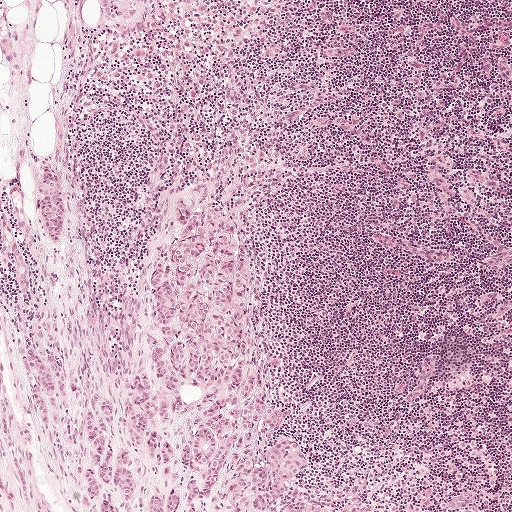
A 1-mm field of an H&E-stained sentinel lymph node from a breast-cancer patient (whole-slide image), shown at about 5×.
Question: Describe where the metastatic carcinoma lies in this crop.
Answer: Outlines of two tumour regions, largest first (closed clockwise paths, crop pixels): region 1: (30, 162), (62, 166), (84, 291), (122, 383), (142, 262), (171, 201), (194, 176), (236, 192), (269, 266), (268, 336), (291, 397), (287, 427), (310, 450), (312, 492), (348, 511), (4, 511), (0, 180); region 2: (99, 0), (158, 0), (155, 6), (149, 8), (135, 22), (125, 28), (107, 26), (99, 21).
About 30% of this field is tumour.